Question: 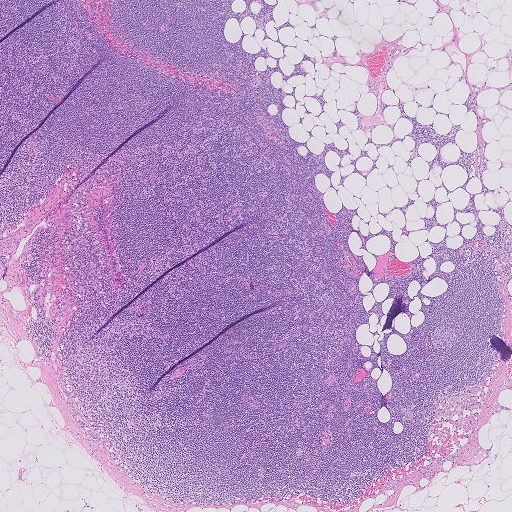
Lymph node section stained with H&E, from a whole-slide image of a breast-cancer sentinel node. Magnification about 2.5×, about 2.0 mm across the frame.
About how much of this crop is taken up by metastatic carcinoma?

Choices:
 (A) about 25% to 45%
 (B) about 50% or more
 (C) none: no tumour is outlined
 (D) about 5% or less
 (E) about 10% to 20%

Answer: (D) about 5% or less
The outlined metastatic tumour's edge, as a closed clockwise path of 12 points: (86, 429), (90, 429), (92, 430), (100, 438), (100, 439), (100, 441), (99, 442), (97, 442), (92, 439), (90, 436), (86, 432), (85, 430).
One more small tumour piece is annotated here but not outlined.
Under 5% of the field is tumour.